Question: 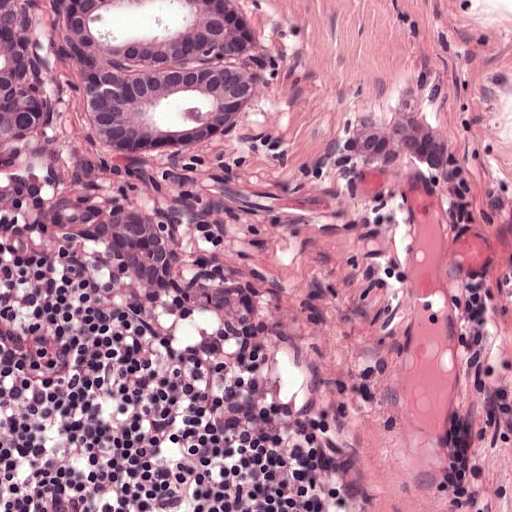
H&E-stained section of a sentinel lymph node (breast cancer), from a whole-slide image, viewed at about 20×: the field is about 0.25 mm across.
What fraction of the image area is metastatic tumour?

Choices:
 (A) none: no tumour is outlined
 (B) about 10% to 20%
 (C) about 5% or less
 (D) about 50% or more
 (E) about 25% to 45%

Answer: (B) about 10% to 20%
About 15% of the field is tumour.
Boundaries of four metastatic tumour regions, simplified and listed clockwise, largest first: region 1: (51, 0), (246, 0), (282, 57), (272, 98), (246, 132), (206, 149), (118, 158), (100, 154), (74, 119); region 2: (0, 0), (28, 0), (54, 81), (52, 112), (28, 132), (2, 146); region 3: (62, 196), (106, 209), (100, 219), (118, 216), (142, 220), (160, 236), (172, 272), (166, 293), (139, 286), (102, 252), (91, 225), (97, 221), (68, 230), (50, 224), (46, 207); region 4: (415, 114), (434, 124), (448, 169), (434, 172), (412, 160), (375, 167), (338, 150), (344, 136), (377, 130), (395, 116).